A 1.0-mm field of an H&E-stained sentinel lymph node from a breast-cancer patient (whole-slide image), shown at about 5×.
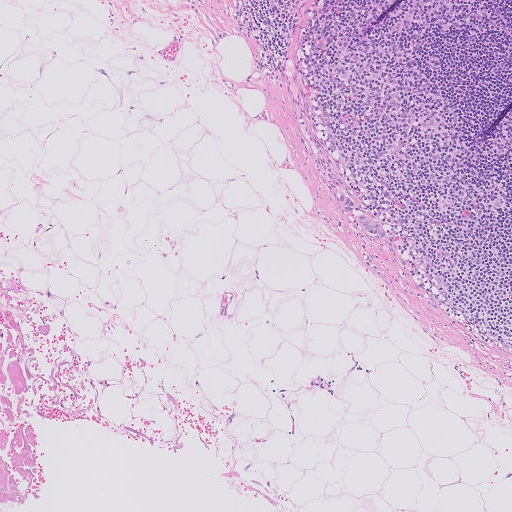
Two metastatic tumour regions, each outlined as a closed clockwise path in crop pixels (x, y), largest first: region 1: (357, 214), (364, 214), (368, 216), (384, 231), (385, 234), (384, 238), (378, 240), (369, 233), (356, 220), (354, 217); region 2: (342, 192), (346, 196), (353, 200), (354, 203), (354, 207), (354, 210), (350, 211), (347, 211), (342, 207), (338, 200), (337, 197), (338, 193).
The annotated tumour makes up under 5% of the crop.